Image:
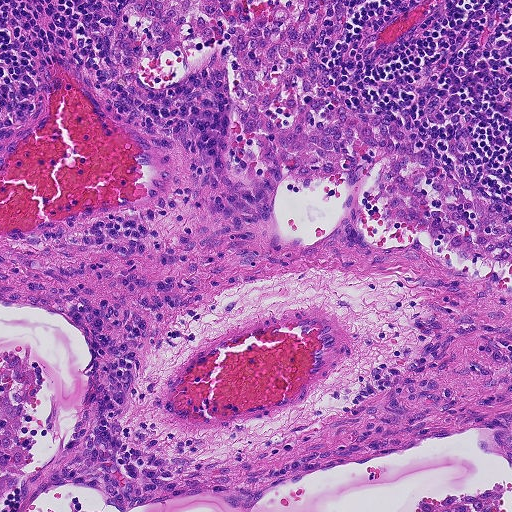
Lymph node section stained with H&E, from a whole-slide image of a breast-cancer sentinel node. Magnification about 10×, about 0.46 mm across the frame.
Question:
Is any metastatic breast cancer visible in this crop?
Answer:
No: no metastatic tumour is outlined anywhere in this field.